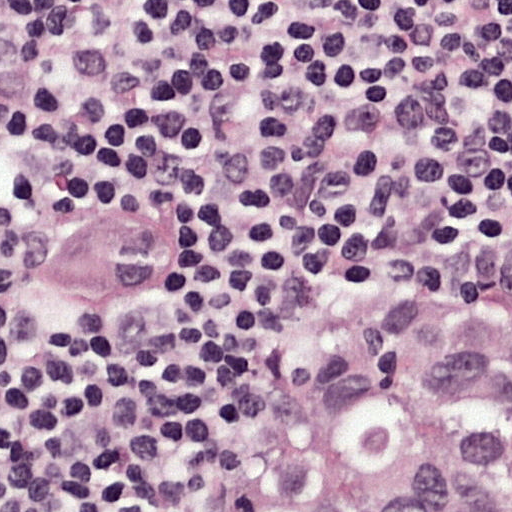
Lymph node section stained with H&E, from a whole-slide image of a breast-cancer sentinel node. Magnification about 40×, about 0.12 mm across the frame.
Boundaries of two metastatic tumour regions, simplified and listed clockwise, largest first: region 1: (367, 272), (511, 310), (511, 511), (120, 511), (232, 467), (255, 418), (259, 352), (276, 306), (320, 278); region 2: (99, 202), (146, 209), (180, 234), (171, 278), (109, 305), (34, 287), (41, 253).
About 25% of this field is tumour.